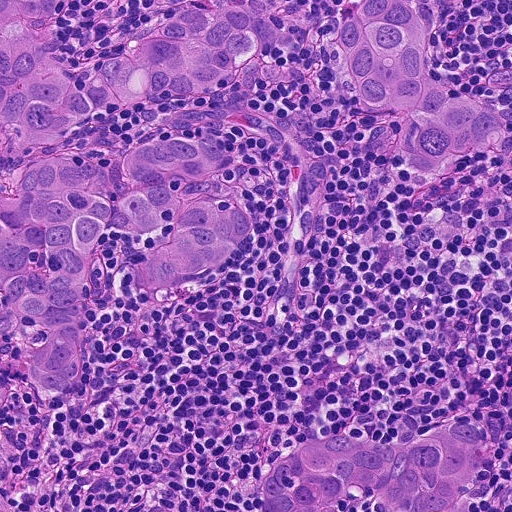
A 0.23-mm field of an H&E-stained sentinel lymph node from a breast-cancer patient (whole-slide image), shown at about 20×.
Outlines of two tumour regions, largest first (closed clockwise paths, crop pixels): region 1: (0, 0), (72, 0), (68, 64), (200, 0), (281, 0), (315, 30), (413, 0), (511, 145), (426, 176), (386, 155), (331, 42), (286, 30), (219, 184), (266, 210), (252, 253), (148, 300), (122, 274), (149, 234), (110, 234), (81, 393), (22, 382), (0, 487); region 2: (500, 411), (500, 458), (475, 497), (480, 511), (262, 511), (260, 497), (276, 454), (318, 436), (364, 432), (408, 438).
Tumour covers about 45% of the frame.